A 0.5-mm field of an H&E-stained sentinel lymph node from a breast-cancer patient (whole-slide image), shown at about 10×.
Image:
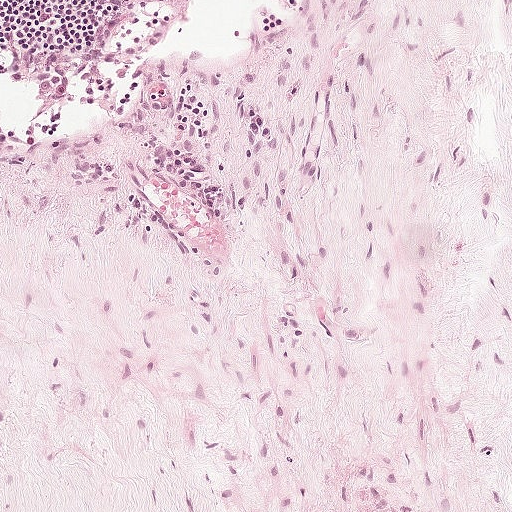
Question:
Is any metastatic breast cancer visible in this crop?
Answer:
No: no metastatic tumour is outlined anywhere in this field.